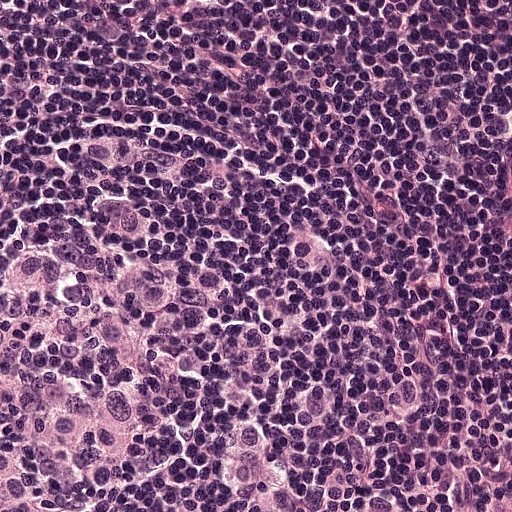
H&E-stained section of a sentinel lymph node (breast cancer), from a whole-slide image, viewed at about 20×: the field is about 0.25 mm across.
One metastatic tumour region; its boundary, reduced to 7 corners and listed clockwise: (374, 182), (511, 182), (511, 511), (0, 511), (0, 253), (91, 208), (443, 208).
About 60% of this field is tumour.